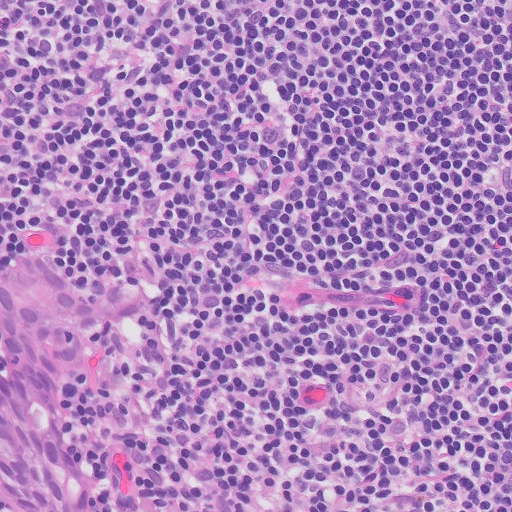
This is a crop of a whole-slide image: an H&E-stained breast-cancer sentinel lymph node section at roughly 20× magnification (the crop spans about 0.26 mm).
Tumour region outline (a closed clockwise path, crop pixels): (40, 247), (88, 283), (106, 311), (106, 345), (76, 402), (110, 511), (0, 511), (0, 280), (10, 253).
Tumour covers about 10% of the frame.